A 0.46-mm field of an H&E-stained sentinel lymph node from a breast-cancer patient (whole-slide image), shown at about 10×.
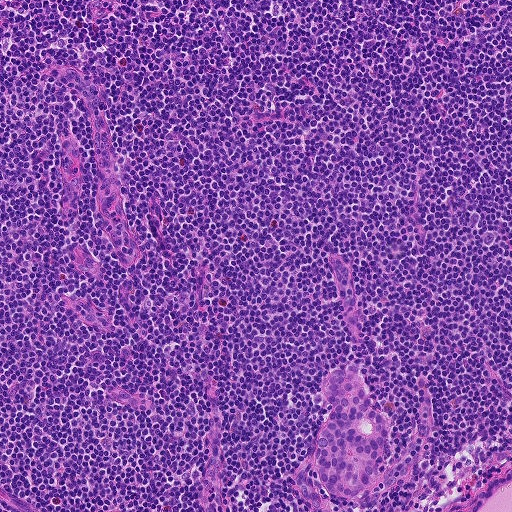
Boundaries of two metastatic tumour regions, simplified and listed clockwise, largest first: region 1: (335, 371), (362, 376), (370, 403), (375, 410), (390, 418), (381, 480), (362, 496), (353, 499), (336, 497), (324, 486), (316, 470), (316, 437), (331, 406), (320, 388), (322, 380); region 2: (511, 467), (511, 511), (464, 511), (474, 503), (478, 490), (485, 490), (488, 480), (496, 476), (504, 474), (507, 469).
About 5% of the image area is annotated as tumour.